Question: 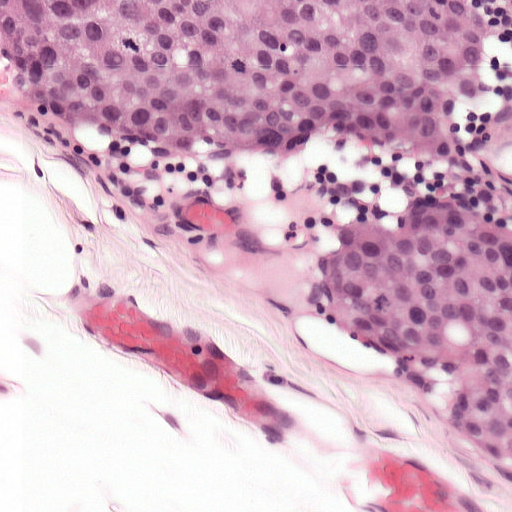
A 0.25-mm field of an H&E-stained sentinel lymph node from a breast-cancer patient (whole-slide image), shown at about 20×.
Estimate the proportion of this field that is metastatic tumour.

Choices:
 (A) about 10% to 20%
 (B) about 5% or less
 (C) about 50% or more
 (D) none: no tumour is outlined
 (E) about 25% to 45%

Answer: (E) about 25% to 45%
About 40% of the field is tumour.
Boundaries of two metastatic tumour regions, simplified and listed clockwise, largest first: region 1: (0, 0), (473, 0), (484, 45), (454, 140), (413, 170), (361, 184), (102, 146), (20, 86), (0, 44); region 2: (457, 193), (511, 214), (511, 502), (388, 370), (344, 346), (312, 308), (309, 258), (346, 223), (408, 200).